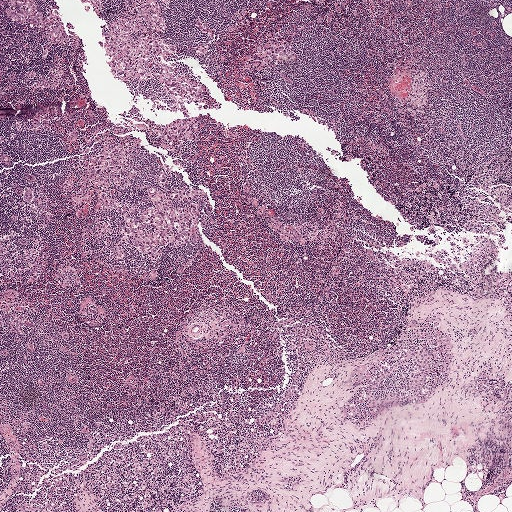
A 2.0-mm field of an H&E-stained sentinel lymph node from a breast-cancer patient (whole-slide image), shown at about 2.5×.
Outlines of the eight largest metastatic tumour regions, each a closed clockwise path in crop pixels (x, y), largest first: region 1: (178, 0), (174, 5), (160, 9), (166, 28), (164, 36), (174, 49), (168, 61), (201, 80), (211, 94), (210, 103), (202, 107), (190, 106), (154, 95), (122, 78), (105, 43), (104, 30), (109, 21), (122, 12), (122, 6), (109, 4), (106, 13), (100, 13), (88, 1); region 2: (163, 173), (170, 192), (200, 190), (208, 195), (200, 201), (201, 220), (193, 223), (190, 241), (179, 247), (162, 245), (157, 259), (131, 243), (126, 244), (125, 257), (119, 256), (128, 228), (126, 214), (140, 219), (147, 209), (154, 208), (150, 188), (165, 192), (160, 177); region 3: (100, 140), (118, 145), (124, 167), (130, 171), (129, 181), (120, 187), (105, 187), (102, 193), (125, 204), (126, 211), (108, 207), (90, 211), (96, 196), (93, 189), (84, 199), (69, 201), (71, 192), (60, 183), (65, 174), (69, 173), (72, 181), (77, 179), (90, 165); region 4: (268, 33), (278, 33), (280, 35), (278, 40), (286, 41), (297, 54), (297, 60), (285, 63), (276, 60), (260, 70), (245, 66), (246, 60), (255, 55), (259, 49), (262, 39); region 5: (196, 118), (198, 122), (195, 142), (184, 141), (181, 145), (175, 148), (166, 148), (153, 131), (156, 127), (170, 124), (176, 120); region 6: (1, 0), (35, 0), (42, 10), (42, 24), (23, 24), (16, 22), (6, 15); region 7: (56, 9), (65, 33), (70, 37), (68, 42), (63, 43), (51, 42), (44, 29), (48, 14), (52, 10); region 8: (0, 313), (17, 318), (26, 318), (31, 324), (30, 329), (21, 333), (10, 329), (0, 329).
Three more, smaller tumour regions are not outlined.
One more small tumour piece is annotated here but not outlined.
About 5% of the image area is annotated as tumour.